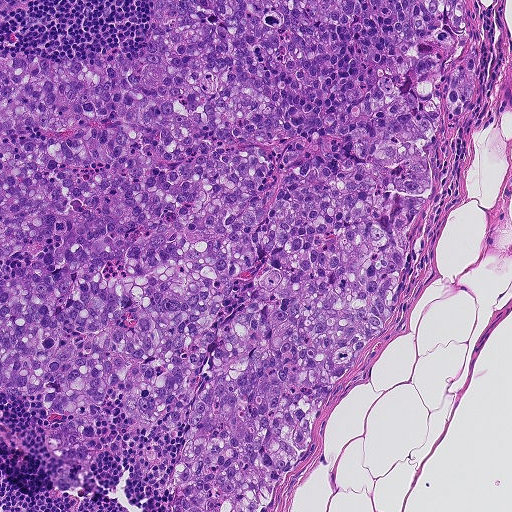
Lymph node section stained with H&E, from a whole-slide image of a breast-cancer sentinel node. Magnification about 10×, about 0.46 mm across the frame.
The outlined metastatic tumour's edge, as a closed clockwise path of 22 points: (463, 0), (387, 325), (263, 511), (167, 511), (186, 430), (129, 416), (119, 389), (93, 419), (103, 461), (74, 458), (83, 478), (58, 491), (70, 458), (42, 440), (76, 418), (0, 391), (0, 147), (73, 131), (0, 137), (0, 58), (130, 54), (150, 3).
About 65% of this field is tumour.